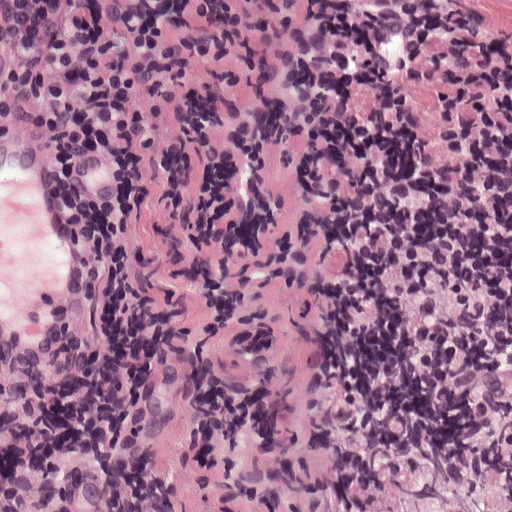
This is a crop of a whole-slide image: an H&E-stained breast-cancer sentinel lymph node section at roughly 20× magnification (the crop spans about 0.25 mm).
Outlines of two tumour regions, largest first (closed clockwise paths, crop pixels): region 1: (0, 101), (34, 108), (101, 238), (73, 356), (44, 400), (0, 404); region 2: (418, 0), (511, 0), (511, 14), (484, 14).
About 10% of the image area is annotated as tumour.